A 1-mm field of an H&E-stained sentinel lymph node from a breast-cancer patient (whole-slide image), shown at about 5×.
Image:
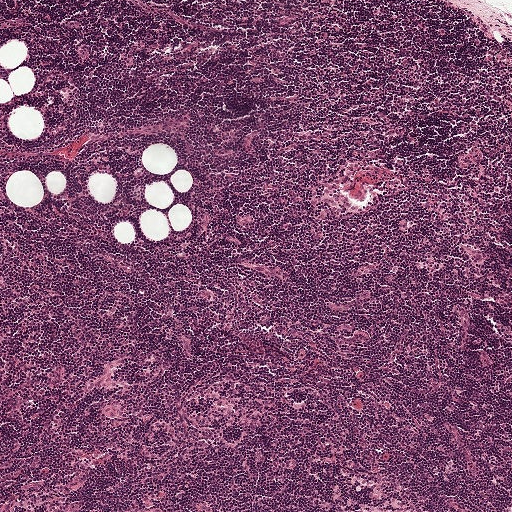
Question:
Is any metastatic breast cancer visible in this crop?
Answer:
No: no metastatic tumour is outlined anywhere in this field.